This is a crop of a whole-slide image: an H&E-stained breast-cancer sentinel lymph node section at roughly 20× magnification (the crop spans about 0.25 mm).
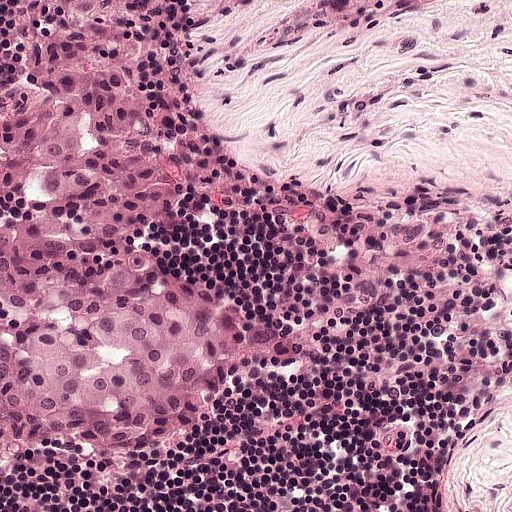
Metastatic tumour outline, simplified to 14 points and listed clockwise in crop pixels (x, y): (154, 0), (193, 186), (182, 186), (169, 228), (144, 252), (261, 340), (251, 384), (221, 423), (95, 473), (61, 473), (0, 442), (0, 96), (11, 68), (1, 4).
Tumour covers about 35% of the frame.